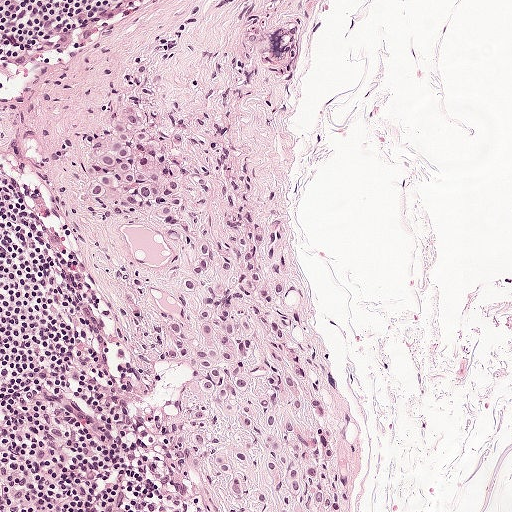
This is a crop of a whole-slide image: an H&E-stained breast-cancer sentinel lymph node section at roughly 10× magnification (the crop spans about 0.5 mm).
Question: Is there metastatic carcinoma in this field?
Answer: Yes.
One metastatic tumour region; its boundary, reduced to 21 corners and listed clockwise: (120, 106), (169, 127), (206, 181), (256, 190), (276, 206), (287, 243), (284, 297), (317, 340), (324, 412), (348, 472), (338, 511), (237, 511), (188, 448), (191, 374), (156, 328), (177, 300), (166, 280), (177, 252), (134, 220), (78, 203), (88, 143).
About 20% of this field is tumour.